Question: 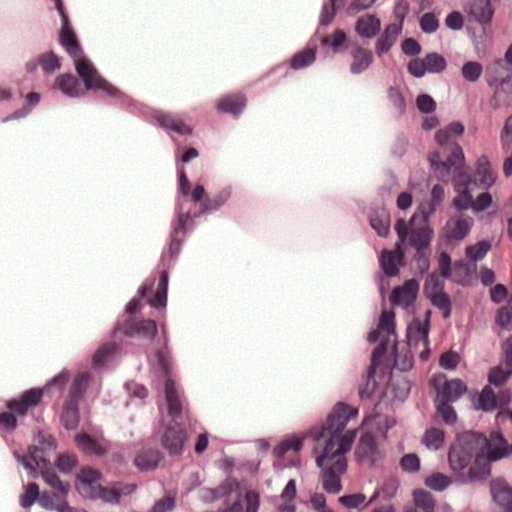
At roughly what magnification is this field shown?

Choices:
 (A) about 5×
 (B) about 40×
 (C) about 2.5×
 (D) about 20×
 (E) about 10×

Answer: (B) about 40×
This is a crop of a whole-slide image: an H&E-stained breast-cancer sentinel lymph node section at roughly 40× magnification (the crop spans about 0.12 mm).
One metastatic tumour region; its boundary, reduced to 7 corners and listed clockwise: (118, 315), (186, 318), (215, 393), (197, 490), (109, 494), (36, 441), (57, 361).
Tumour covers about 10% of the frame.